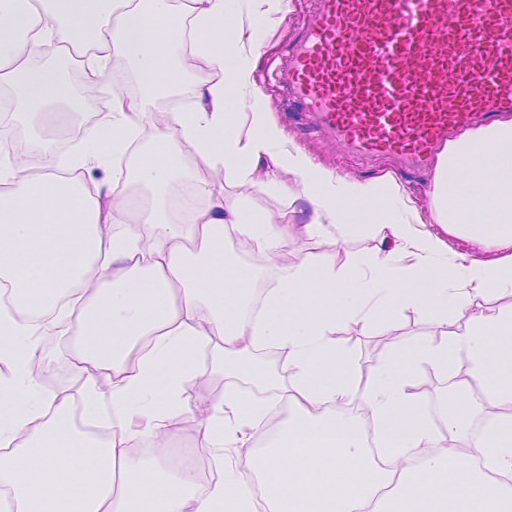
Lymph node section stained with H&E, from a whole-slide image of a breast-cancer sentinel node. Magnification about 20×, about 0.23 mm across the frame.